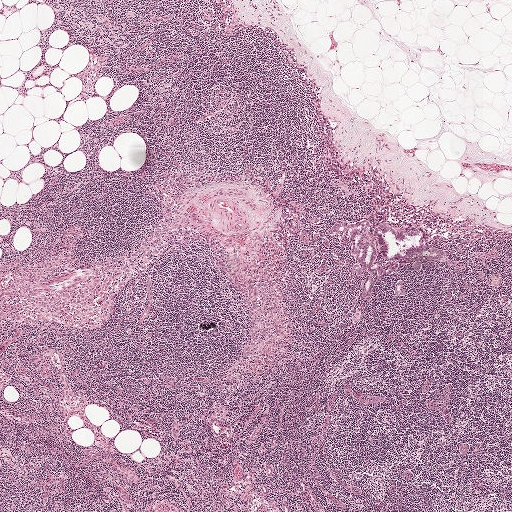
A 2.0-mm field of an H&E-stained sentinel lymph node from a breast-cancer patient (whole-slide image), shown at about 2.5×.
Boundaries of three metastatic tumour regions, simplified and listed clockwise, largest first: region 1: (364, 220), (376, 226), (388, 223), (400, 231), (409, 225), (423, 226), (430, 233), (431, 245), (445, 250), (447, 260), (426, 261), (417, 273), (411, 260), (392, 276), (375, 275), (371, 298), (364, 298), (362, 278), (351, 269), (354, 258), (348, 240), (333, 234), (331, 226), (337, 221); region 2: (401, 280), (402, 281), (403, 283), (404, 289), (405, 293), (405, 294), (404, 295), (398, 295), (393, 294), (394, 288), (395, 283), (397, 281); region 3: (357, 309), (361, 310), (362, 314), (360, 321), (355, 324), (352, 324), (351, 322), (351, 320), (354, 311).
Tumour covers under 5% of the frame.